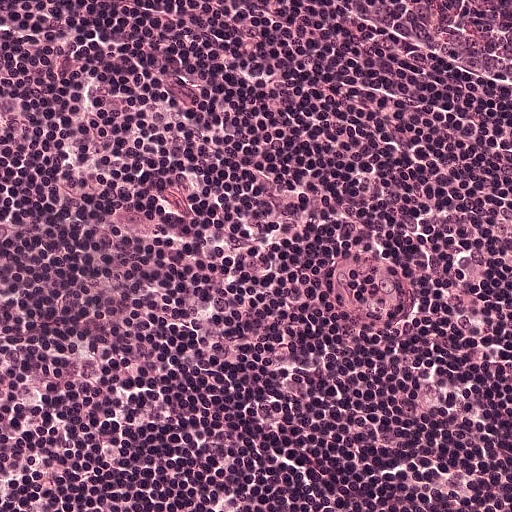
This is a crop of a whole-slide image: an H&E-stained breast-cancer sentinel lymph node section at roughly 20× magnification (the crop spans about 0.25 mm).
Question: Does this lymph node field contain metastatic tumour?
Answer: No: no metastatic tumour is outlined anywhere in this field.